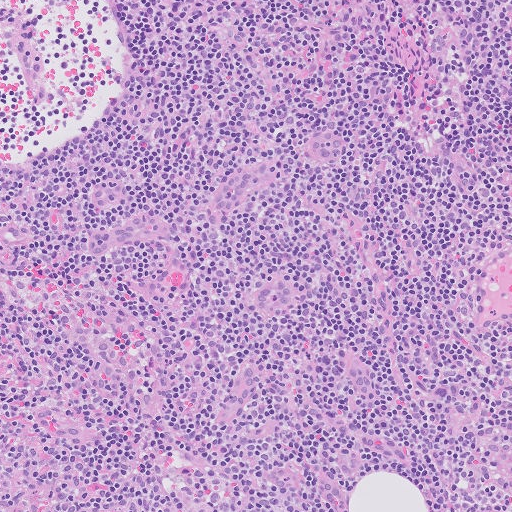
A 0.51-mm field of an H&E-stained sentinel lymph node from a breast-cancer patient (whole-slide image), shown at about 10×.